This is a crop of a whole-slide image: an H&E-stained breast-cancer sentinel lymph node section at roughly 5× magnification (the crop spans about 1 mm).
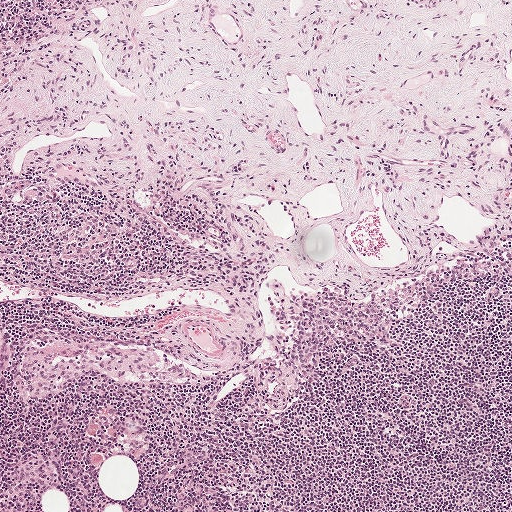
Question: Is any metastatic breast cancer visible in this crop?
Answer: No, this field holds no outlined metastasis.